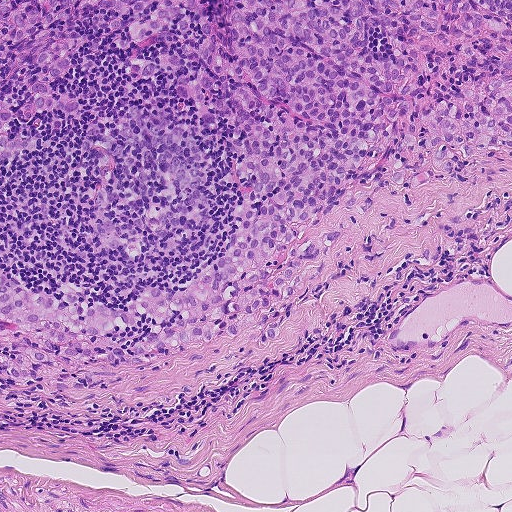
Lymph node section stained with H&E, from a whole-slide image of a breast-cancer sentinel node. Magnification about 10×, about 0.46 mm across the frame.
This field holds annotated metastatic tumour.
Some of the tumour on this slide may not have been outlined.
The outlined metastatic tumour's edge, as a closed clockwise path of 9 points: (0, 0), (511, 0), (511, 160), (483, 160), (379, 202), (261, 345), (224, 341), (50, 394), (0, 375).
The annotated tumour makes up about 60% of the crop.